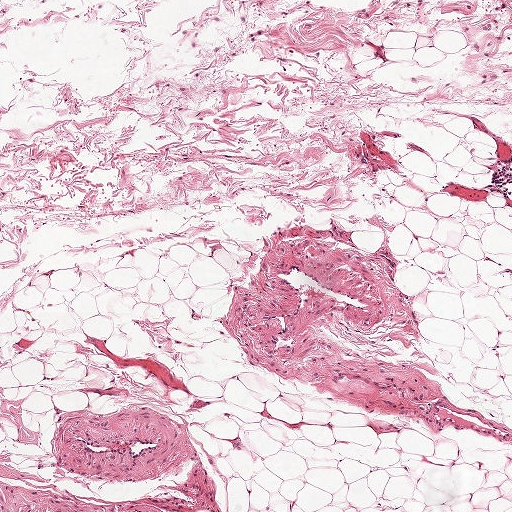
Lymph node section stained with H&E, from a whole-slide image of a breast-cancer sentinel node. Magnification about 5×, about 1 mm across the frame.
Question: Does this lymph node field contain metastatic tumour?
Answer: No. No metastatic tumour is outlined in this field.